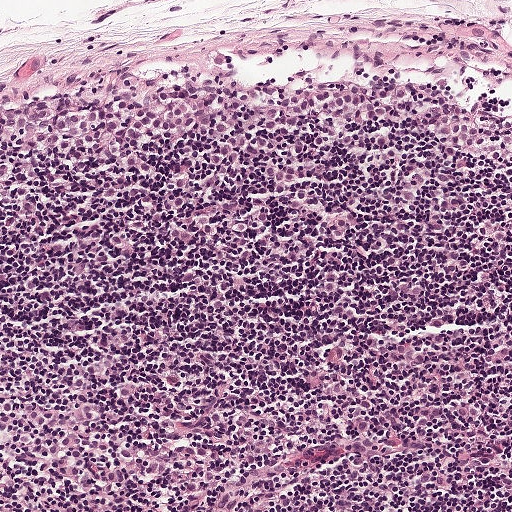
A 0.5-mm field of an H&E-stained sentinel lymph node from a breast-cancer patient (whole-slide image), shown at about 10×.
Question: Is there metastatic carcinoma in this field?
Answer: Yes.
One metastatic tumour region; its boundary, reduced to 9 corners and listed clockwise: (272, 38), (416, 43), (511, 76), (511, 190), (338, 170), (98, 170), (3, 186), (0, 95), (43, 83).
The annotated tumour makes up about 25% of the crop.